Image:
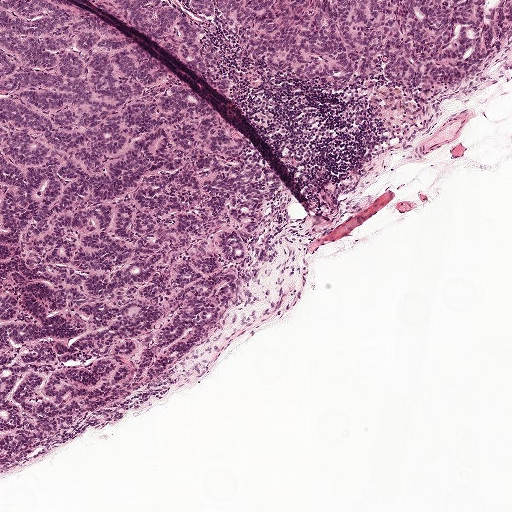
Lymph node section stained with H&E, from a whole-slide image of a breast-cancer sentinel node. Magnification about 5×, about 1 mm across the frame.
Question:
Does this lymph node field contain metastatic tumour?
Answer:
Yes.
Outlines of two tumour regions, largest first (closed clockwise paths, crop pixels): region 1: (0, 0), (68, 0), (157, 57), (288, 193), (208, 334), (58, 448), (1, 467); region 2: (78, 0), (511, 0), (511, 31), (441, 91), (421, 94), (387, 77), (374, 82), (367, 102), (395, 143), (332, 189), (309, 195), (269, 137), (193, 66).
About 50% of the image area is annotated as tumour.